Lymph node section stained with H&E, from a whole-slide image of a breast-cancer sentinel node. Magnification about 2.5×, about 2.0 mm across the frame.
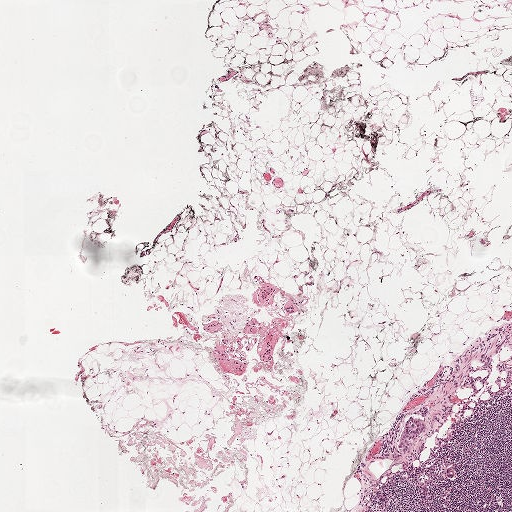
Tumour region outline (a closed clockwise path, crop pixels): (429, 405), (428, 426), (426, 432), (416, 440), (411, 450), (406, 453), (399, 453), (400, 436), (408, 415), (421, 406).
Under 5% of the image area is annotated as tumour.